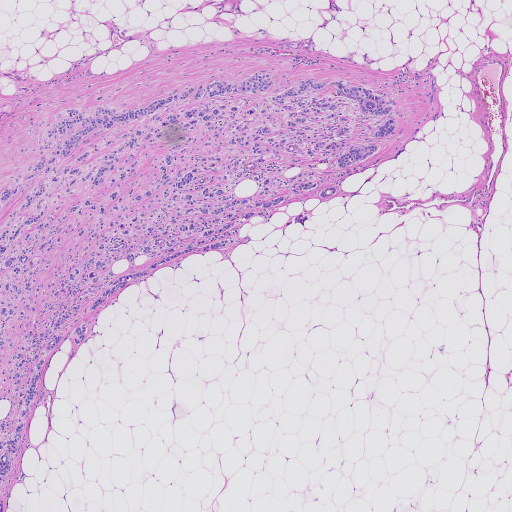
H&E-stained section of a sentinel lymph node (breast cancer), from a whole-slide image, viewed at about 2.5×: the field is about 1.9 mm across.
Question: Which parts of this field are metastatic tumour? Answer with the outline of each region, in pixels.
Answer: Two metastatic tumour regions, each outlined as a closed clockwise path in crop pixels (x, y), largest first: region 1: (261, 70), (265, 94), (308, 78), (327, 82), (316, 97), (340, 80), (390, 101), (396, 128), (378, 139), (386, 115), (332, 98), (346, 145), (376, 153), (235, 244), (119, 289), (77, 346), (68, 331), (2, 486), (0, 194), (48, 153), (45, 130), (73, 107), (135, 109); region 2: (331, 186), (335, 186), (337, 189), (337, 193), (335, 195), (325, 197), (321, 197), (319, 195), (320, 191), (324, 189).
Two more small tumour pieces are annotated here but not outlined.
About 25% of the image area is annotated as tumour.